Image:
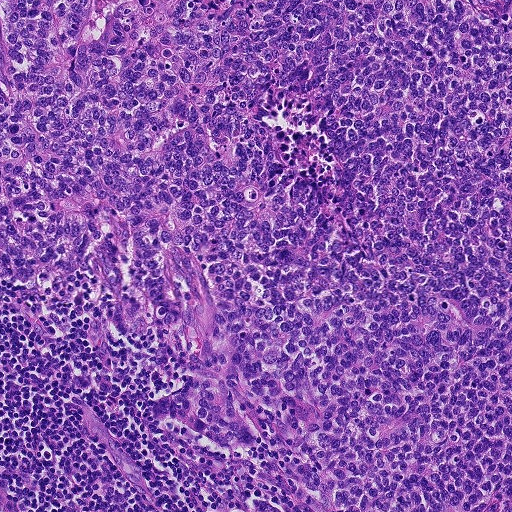
A 0.46-mm field of an H&E-stained sentinel lymph node from a breast-cancer patient (whole-slide image), shown at about 10×.
Question:
Does this lymph node field contain metastatic tumour?
Answer:
Yes.
Metastatic tumour outline, simplified to 17 points and listed clockwise in crop pixels (x, y): (0, 0), (511, 0), (511, 511), (201, 511), (197, 488), (152, 441), (160, 505), (134, 492), (81, 431), (78, 402), (118, 439), (182, 386), (110, 324), (106, 373), (72, 319), (15, 296), (0, 274).
Tumour covers about 90% of the frame.